Question: 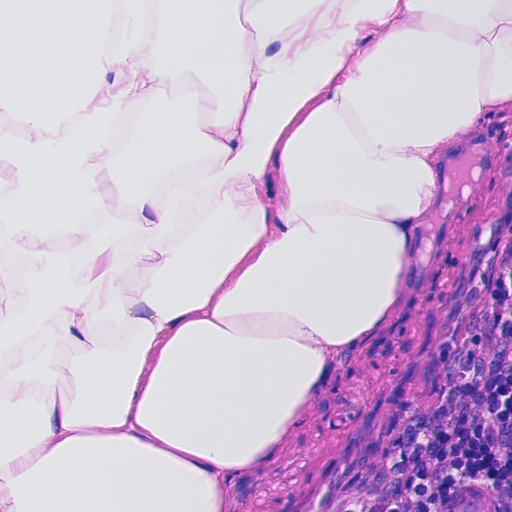
About what magnification does this crop show?

Choices:
 (A) about 20×
 (B) about 10×
 (C) about 5×
 (D) about 40×
 (E) about 2.5×

Answer: (A) about 20×
A 0.23-mm field of an H&E-stained sentinel lymph node from a breast-cancer patient (whole-slide image), shown at about 20×.